Lymph node section stained with H&E, from a whole-slide image of a breast-cancer sentinel node. Magnification about 40×, about 0.12 mm across the frame.
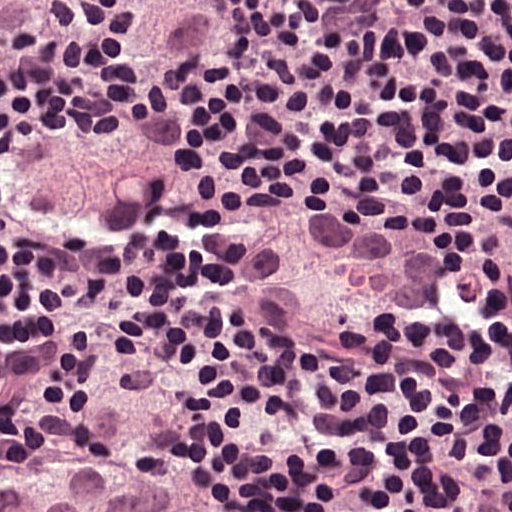
This field holds annotated metastatic tumour.
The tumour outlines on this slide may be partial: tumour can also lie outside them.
Boundaries of six metastatic tumour regions, simplified and listed clockwise, largest first: region 1: (369, 184), (437, 223), (459, 311), (395, 354), (319, 368), (243, 325), (222, 265), (259, 208); region 2: (153, 345), (190, 363), (186, 407), (135, 442), (205, 476), (220, 511), (0, 511), (0, 454), (120, 441), (65, 401), (89, 353); region 3: (180, 104), (214, 162), (153, 239), (102, 240), (41, 233), (0, 196), (0, 138), (33, 131), (106, 131), (136, 112); region 4: (129, 0), (218, 0), (237, 34), (193, 72), (150, 71), (122, 45); region 5: (283, 0), (427, 0), (422, 11), (353, 52), (303, 32); region 6: (0, 0), (79, 0), (74, 4), (27, 50), (0, 45).
About 35% of the image area is annotated as tumour.